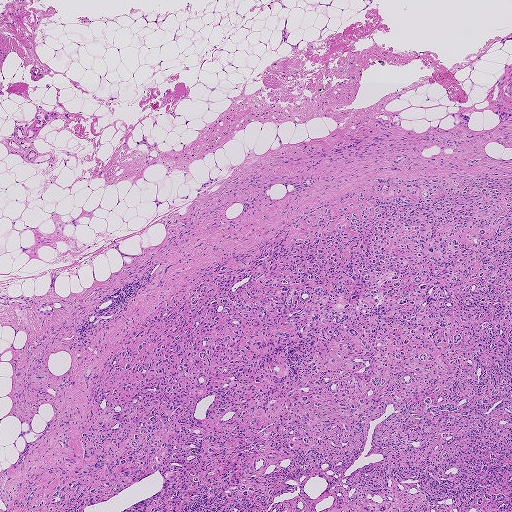
This is a crop of a whole-slide image: an H&E-stained breast-cancer sentinel lymph node section at roughly 2.5× magnification (the crop spans about 1.9 mm).
Question: Show where the tumour is in this image.
Answer: One metastatic tumour region; its boundary, reduced to 10 corners and listed clockwise: (511, 170), (511, 511), (23, 511), (34, 487), (42, 484), (34, 503), (82, 468), (102, 371), (173, 295), (377, 177).
The annotated tumour makes up about 45% of the crop.